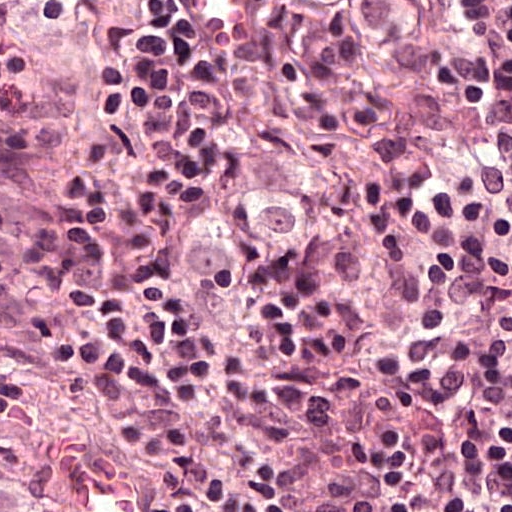
H&E-stained section of a sentinel lymph node (breast cancer), from a whole-slide image, viewed at about 40×: the field is about 0.12 mm across.
Two metastatic tumour regions, each outlined as a closed clockwise path in crop pixels (x, y), largest first: region 1: (460, 0), (458, 51), (442, 101), (397, 169), (374, 309), (340, 340), (308, 350), (237, 350), (203, 340), (187, 314), (187, 201), (221, 140), (297, 64), (303, 3); region 2: (0, 385), (5, 393), (58, 435), (63, 485), (73, 503), (73, 511), (0, 511).
The annotated tumour makes up about 25% of the crop.